Lymph node section stained with H&E, from a whole-slide image of a breast-cancer sentinel node. Magnification about 5×, about 1 mm across the frame.
Image:
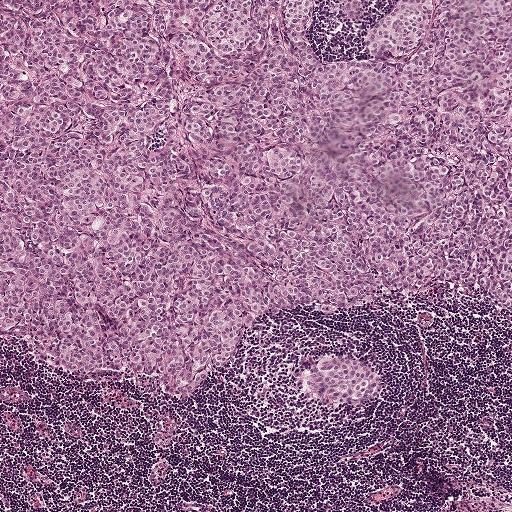
Question:
Is there metastatic carcinoma in this field?
Answer:
Yes.
Boundaries of two metastatic tumour regions, simplified and listed clockwise, largest first: region 1: (0, 0), (511, 0), (511, 307), (456, 290), (432, 304), (388, 295), (342, 310), (276, 304), (255, 312), (251, 344), (212, 387), (184, 396), (56, 369), (2, 333); region 2: (329, 355), (350, 356), (375, 365), (379, 374), (379, 383), (376, 396), (372, 401), (322, 400), (307, 394), (303, 386), (305, 370).
About 65% of this field is tumour.